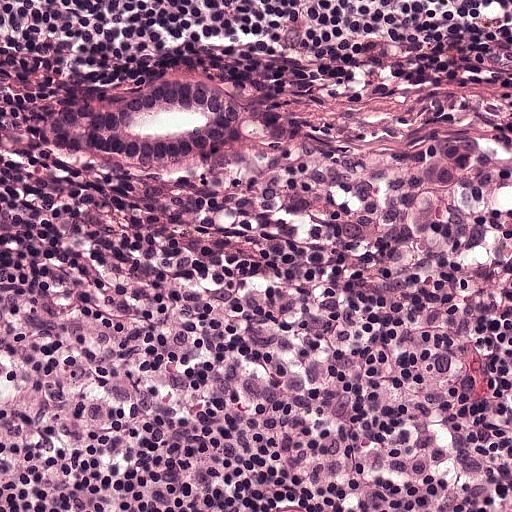
Lymph node section stained with H&E, from a whole-slide image of a breast-cancer sentinel node. Magnification about 20×, about 0.25 mm across the frame.
Metastatic tumour outline, simplified to 14 points and listed clockwise in crop pixels (x, y): (160, 82), (226, 82), (239, 88), (248, 104), (244, 165), (231, 172), (176, 172), (124, 162), (66, 160), (53, 154), (37, 133), (37, 117), (56, 102), (131, 92).
The annotated tumour makes up about 5% of the crop.